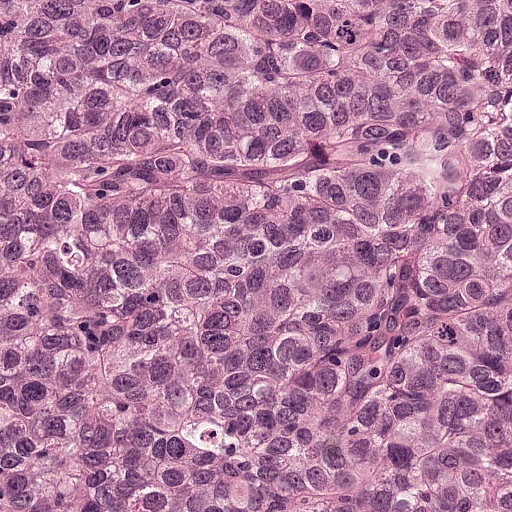
H&E-stained section of a sentinel lymph node (breast cancer), from a whole-slide image, viewed at about 20×: the field is about 0.25 mm across.
Metastatic tumour covers the whole field.
Tumour covers over 95% of the frame.